Image:
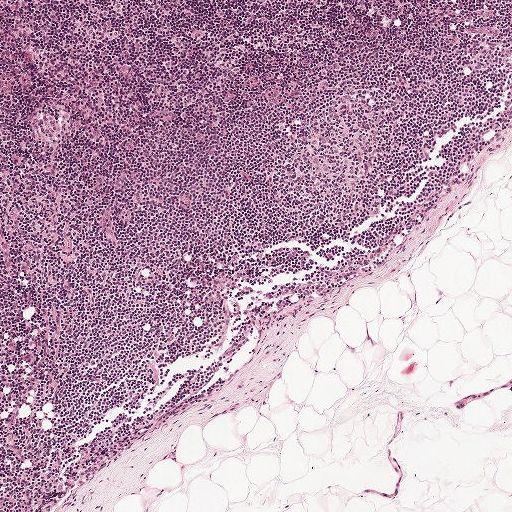
This is a crop of a whole-slide image: an H&E-stained breast-cancer sentinel lymph node section at roughly 5× magnification (the crop spans about 1 mm).
Question:
Is there metastatic carcinoma in this field?
Answer:
No. No metastatic tumour is outlined in this field.